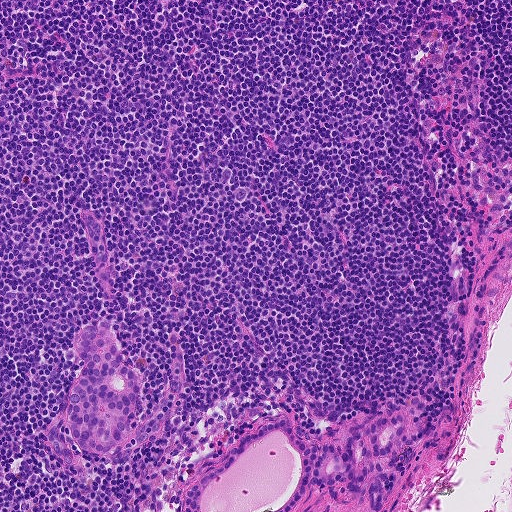
A 0.46-mm field of an H&E-stained sentinel lymph node from a breast-cancer patient (whole-slide image), shown at about 10×.
Question: Is any metastatic breast cancer visible in this crop?
Answer: Yes.
Outlines of two tumour regions, largest first (closed clockwise paths, crop pixels): region 1: (404, 416), (401, 440), (374, 460), (389, 474), (379, 511), (355, 504), (358, 495), (344, 490), (345, 482), (309, 488), (291, 511), (184, 511), (186, 492), (220, 465), (240, 436), (275, 418), (292, 418), (308, 447), (327, 442), (343, 449), (344, 440), (371, 421); region 2: (87, 327), (114, 332), (122, 359), (127, 366), (142, 374), (133, 436), (114, 452), (105, 455), (88, 453), (76, 442), (68, 426), (68, 393), (83, 362), (72, 344), (74, 336).
About 10% of this field is tumour.